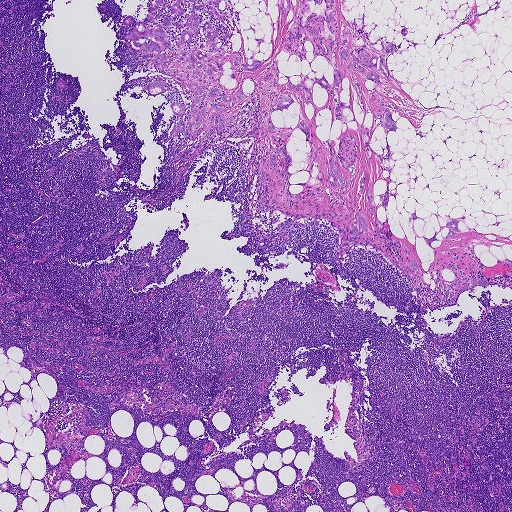
This is a crop of a whole-slide image: an H&E-stained breast-cancer sentinel lymph node section at roughly 2.5× magnification (the crop spans about 1.9 mm).
Boundaries of four metastatic tumour regions, simplified and listed clockwise, largest first: region 1: (451, 263), (454, 265), (457, 269), (463, 270), (462, 272), (459, 275), (459, 277), (461, 278), (464, 276), (466, 278), (461, 284), (469, 283), (472, 279), (475, 278), (481, 280), (484, 278), (486, 279), (487, 281), (487, 284), (486, 286), (483, 287), (480, 285), (478, 286), (473, 289), (472, 292), (470, 290), (460, 293), (458, 292), (456, 288), (453, 285), (451, 282), (454, 279), (455, 277), (453, 271), (452, 270); region 2: (452, 218), (461, 220), (460, 221), (457, 225), (457, 227), (459, 228), (461, 231), (456, 234), (455, 236), (454, 237), (451, 237), (443, 240), (447, 234), (449, 230), (448, 228), (446, 228), (444, 228), (437, 234), (436, 236), (436, 238), (438, 239), (442, 241), (440, 241), (436, 240), (432, 241), (431, 243), (431, 246), (432, 247), (428, 245), (422, 236), (428, 238), (432, 237), (434, 235), (435, 231), (438, 232), (439, 230), (439, 226), (445, 225), (447, 222), (451, 221); region 3: (158, 80), (163, 81), (167, 84), (168, 86), (167, 88), (164, 91), (161, 91), (159, 87), (156, 87), (152, 89), (152, 91), (150, 92), (144, 91), (143, 88), (143, 86), (149, 83), (154, 81); region 4: (281, 0), (289, 0), (289, 8), (281, 17), (280, 8).
Two more tumour regions are annotated: one covers about 5% of the frame and lies mostly in its top left; one covers about 5% of the frame and lies mostly in its top right.
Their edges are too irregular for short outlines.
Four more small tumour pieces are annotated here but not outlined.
About 5% of this field is tumour.